Question: 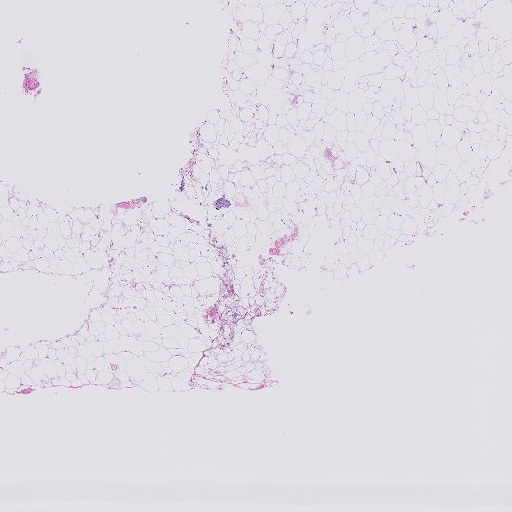
Lymph node section stained with H&E, from a whole-slide image of a breast-cancer sentinel node. Magnification about 2.5×, about 2.0 mm across the frame.
About how much of this crop is taken up by metastatic carcinoma?

Choices:
 (A) about 10% to 20%
 (B) about 25% to 45%
 (C) about 50% or more
 (D) about 5% or less
 (E) none: no tumour is outlined

Answer: (D) about 5% or less
Two metastatic tumour regions, each outlined as a closed clockwise path in crop pixels (x, y), largest first: region 1: (224, 194), (230, 199), (234, 207), (217, 209), (211, 205), (217, 195); region 2: (181, 175), (187, 177), (184, 193), (176, 191).
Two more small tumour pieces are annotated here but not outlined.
Under 5% of the field is tumour.